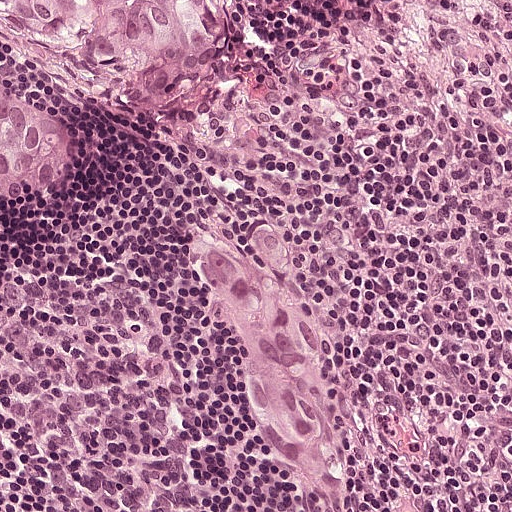
H&E-stained section of a sentinel lymph node (breast cancer), from a whole-slide image, viewed at about 20×: the field is about 0.25 mm across.
Three metastatic tumour regions, each outlined as a closed clockwise path in crop pixels (x, y), largest first: region 1: (250, 198), (280, 203), (323, 320), (324, 426), (316, 442), (318, 450), (295, 460), (254, 442), (231, 342), (209, 317), (182, 264), (180, 220), (195, 211), (212, 212), (246, 228); region 2: (0, 0), (208, 0), (225, 63), (214, 82), (184, 100), (141, 103), (115, 96), (0, 37); region 3: (0, 54), (6, 62), (36, 75), (42, 81), (63, 122), (63, 158), (59, 172), (40, 183), (2, 191).
About 20% of this field is tumour.